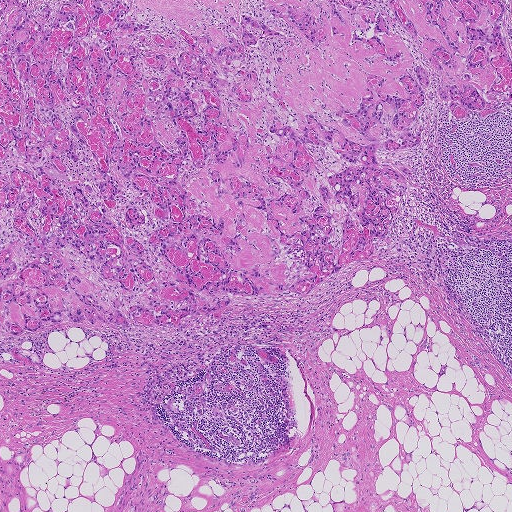
H&E-stained section of a sentinel lymph node (breast cancer), from a whole-slide image, viewed at about 2.5×: the field is about 1.9 mm across.
Tumour region outline (a closed clockwise path, crop pixels): (0, 0), (52, 10), (71, 0), (511, 0), (511, 101), (459, 121), (437, 86), (422, 88), (422, 144), (393, 156), (412, 173), (409, 185), (370, 256), (306, 296), (239, 294), (178, 325), (0, 331).
About 50% of this field is tumour.